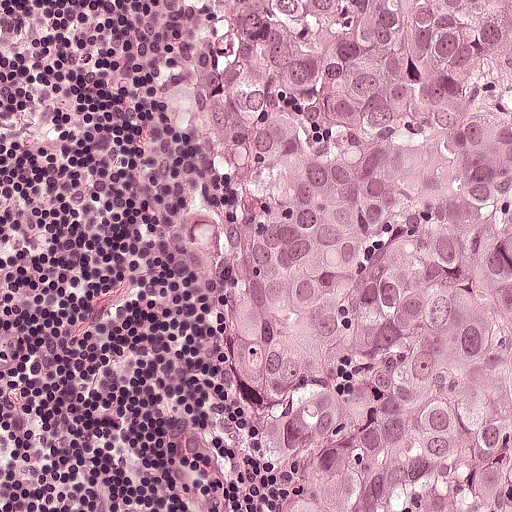
This is a crop of a whole-slide image: an H&E-stained breast-cancer sentinel lymph node section at roughly 20× magnification (the crop spans about 0.25 mm).
Metastatic tumour is annotated in this field.
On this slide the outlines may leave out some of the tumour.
Metastatic tumour outline, simplified to 9 points and listed clockwise in crop pixels (x, y): (511, 0), (511, 511), (272, 511), (236, 388), (247, 347), (232, 352), (199, 302), (149, 172), (168, 4).
The annotated tumour makes up about 60% of the crop.